A 1-mm field of an H&E-stained sentinel lymph node from a breast-cancer patient (whole-slide image), shown at about 5×.
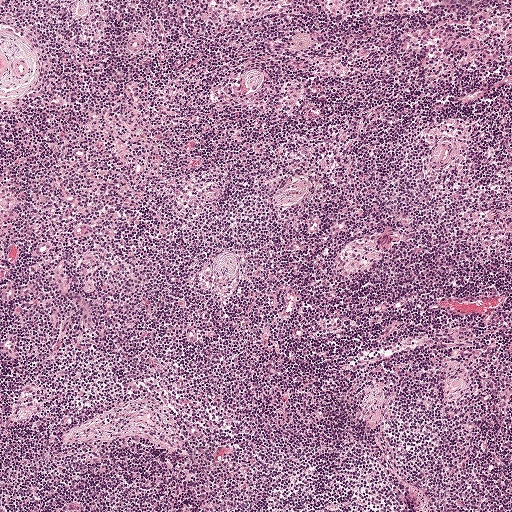
Question: Does this lymph node field contain metastatic tumour?
Answer: No: no metastatic tumour is outlined anywhere in this field.